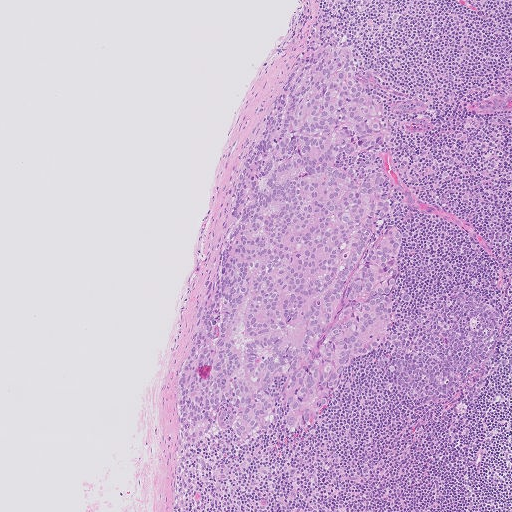
This is a crop of a whole-slide image: an H&E-stained breast-cancer sentinel lymph node section at roughly 5× magnification (the crop spans about 1.0 mm).
Tumour region outline (a closed clockwise path, crop pixels): (333, 42), (380, 72), (385, 143), (349, 162), (389, 174), (403, 247), (394, 287), (411, 298), (395, 304), (383, 350), (360, 359), (308, 429), (271, 426), (245, 440), (226, 402), (201, 440), (183, 446), (178, 376), (205, 275), (229, 230), (237, 173), (302, 46).
About 20% of this field is tumour.